This is a crop of a whole-slide image: an H&E-stained breast-cancer sentinel lymph node section at roughly 2.5× magnification (the crop spans about 1.9 mm).
Question: 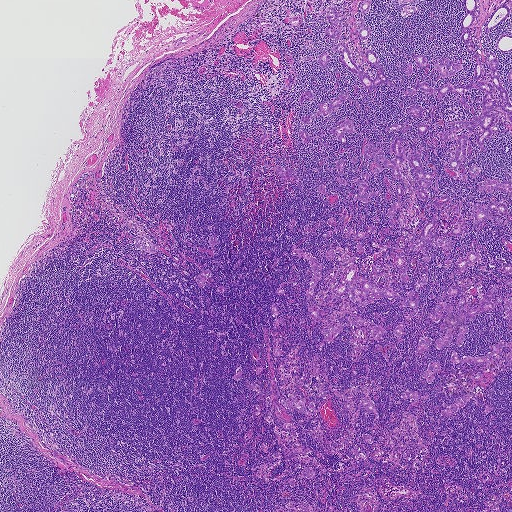
Roughly what share of this field is metastatic tumour?

Choices:
 (A) about 10% to 20%
 (B) about 5% or less
 (C) about 50% or more
 (D) none: no tumour is outlined
 (E) about 25% to 45%

Answer: (A) about 10% to 20%
Outlines of eight tumour regions, largest first (closed clockwise paths, crop pixels): region 1: (354, 263), (356, 276), (387, 286), (404, 295), (413, 290), (421, 276), (427, 278), (416, 292), (418, 307), (416, 314), (409, 317), (407, 314), (413, 309), (403, 306), (403, 299), (380, 298), (362, 305), (355, 301), (352, 303), (359, 316), (386, 329), (383, 336), (377, 340), (367, 334), (367, 326), (355, 327), (349, 323), (350, 300), (347, 294), (340, 294), (331, 306), (324, 304), (323, 300), (331, 287), (341, 281), (348, 267); region 2: (496, 284), (491, 302), (495, 303), (493, 308), (461, 325), (469, 329), (461, 346), (457, 343), (456, 325), (450, 342), (443, 348), (435, 346), (435, 341), (446, 333), (446, 328), (443, 332), (439, 330), (446, 312), (441, 311), (441, 320), (437, 322), (429, 317), (430, 308), (443, 302), (453, 310), (460, 295), (447, 294), (449, 286), (458, 286), (464, 302), (470, 299), (470, 306), (479, 302); region 3: (341, 42), (345, 44), (358, 68), (370, 79), (373, 79), (376, 71), (379, 71), (374, 65), (367, 63), (365, 56), (366, 50), (369, 49), (372, 50), (374, 52), (380, 66), (383, 68), (384, 74), (394, 87), (385, 83), (379, 84), (370, 93), (356, 74), (353, 74), (339, 61), (339, 58), (341, 58), (342, 55), (334, 48), (335, 45); region 4: (398, 137), (400, 138), (402, 150), (404, 148), (405, 157), (399, 168), (399, 178), (396, 179), (391, 172), (392, 169), (382, 169), (374, 173), (374, 160), (372, 158), (364, 158), (363, 149), (368, 141), (371, 140), (375, 146), (380, 149), (384, 158), (390, 160), (394, 156), (391, 147), (392, 144); region 5: (434, 218), (436, 224), (431, 230), (432, 234), (451, 241), (452, 244), (449, 252), (451, 263), (450, 266), (446, 267), (443, 265), (446, 253), (443, 253), (441, 245), (433, 246), (431, 243), (423, 247), (426, 250), (425, 253), (431, 257), (425, 262), (422, 261), (421, 257), (423, 254), (418, 250), (413, 251), (410, 249), (410, 245), (416, 240), (420, 239), (422, 236), (422, 228), (427, 222); region 6: (422, 144), (426, 149), (419, 150), (422, 165), (425, 171), (430, 172), (432, 177), (431, 185), (422, 189), (427, 193), (428, 199), (425, 200), (419, 198), (417, 185), (408, 160), (408, 155), (412, 150), (418, 152), (419, 146); region 7: (469, 201), (472, 204), (483, 205), (500, 202), (504, 203), (510, 213), (511, 213), (511, 218), (509, 216), (502, 215), (493, 210), (489, 211), (502, 218), (502, 222), (496, 222), (486, 219), (483, 220), (480, 227), (476, 227), (474, 225), (473, 211), (468, 205); region 8: (501, 340), (511, 341), (511, 347), (504, 347), (499, 355), (489, 365), (452, 362), (451, 353), (455, 350), (458, 359), (467, 356), (481, 357), (489, 353), (494, 345).
One more annotated tumour region covers under 5% of the frame and lies mostly in its top right.
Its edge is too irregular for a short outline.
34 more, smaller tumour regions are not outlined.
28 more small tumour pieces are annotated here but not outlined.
About 10% of the field is tumour.